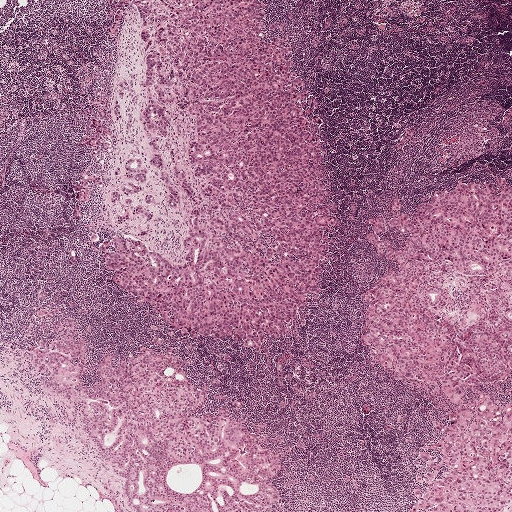
This is a crop of a whole-slide image: an H&E-stained breast-cancer sentinel lymph node section at roughly 2.5× magnification (the crop spans about 2.0 mm).
Question: Which parts of this field are metastatic tumour?
Answer: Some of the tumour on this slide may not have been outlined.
Outlines of eight tumour regions, largest first (closed clockwise paths, crop pixels): region 1: (106, 0), (255, 0), (262, 39), (292, 47), (317, 102), (324, 203), (340, 226), (299, 337), (266, 336), (259, 353), (184, 337), (120, 290), (99, 249), (126, 234), (178, 265), (189, 210), (210, 208), (188, 159), (196, 123), (165, 105), (153, 169), (137, 14), (126, 6), (111, 36); region 2: (458, 183), (500, 196), (503, 191), (511, 185), (511, 374), (479, 388), (511, 402), (511, 504), (410, 511), (430, 490), (420, 452), (441, 461), (436, 426), (457, 410), (361, 342), (363, 295), (398, 268), (366, 236), (398, 251), (407, 237), (369, 221), (411, 220); region 3: (82, 337), (81, 387), (88, 387), (106, 353), (117, 364), (140, 346), (171, 346), (205, 394), (190, 416), (225, 407), (251, 432), (266, 423), (264, 447), (282, 467), (271, 511), (134, 511), (69, 401), (43, 390), (29, 362), (34, 348); region 4: (136, 157), (143, 161), (146, 175), (144, 184), (138, 185), (142, 191), (134, 196), (125, 194), (120, 204), (112, 204), (107, 194), (114, 191), (121, 190), (122, 187), (129, 183), (124, 166), (129, 158); region 5: (97, 108), (101, 109), (105, 112), (106, 118), (101, 122), (101, 128), (104, 139), (108, 144), (108, 149), (107, 154), (104, 155), (98, 155), (93, 154), (92, 152), (93, 148), (82, 144), (85, 137), (97, 132), (87, 127), (91, 120), (88, 112), (88, 110), (94, 110), (96, 113); region 6: (88, 171), (91, 174), (97, 175), (102, 177), (106, 188), (104, 190), (100, 189), (93, 182), (90, 181), (88, 189), (90, 195), (88, 200), (86, 203), (80, 204), (80, 215), (77, 220), (75, 220), (71, 219), (71, 217), (75, 208), (83, 194), (82, 188), (78, 185), (80, 178); region 7: (164, 171), (168, 172), (178, 190), (180, 201), (177, 209), (170, 208), (167, 189), (159, 179), (161, 173); region 8: (174, 166), (184, 171), (193, 188), (197, 205), (194, 204), (185, 195), (180, 185), (179, 180), (174, 176), (173, 174), (173, 167).
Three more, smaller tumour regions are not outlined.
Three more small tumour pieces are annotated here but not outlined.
About 45% of the image area is annotated as tumour.